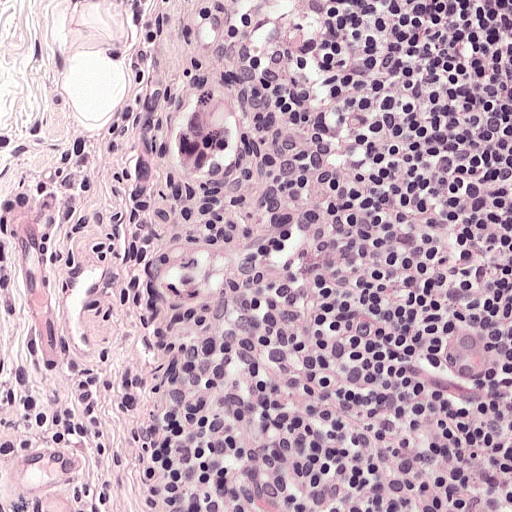
H&E-stained section of a sentinel lymph node (breast cancer), from a whole-slide image, viewed at about 20×: the field is about 0.25 mm across.
Question: Describe where the metastatic carcinoma lies in this crop.
Answer: One metastatic tumour region; its boundary, reduced to 10 corners and listed clockwise: (208, 84), (228, 98), (238, 134), (232, 166), (214, 180), (194, 180), (180, 168), (178, 131), (183, 112), (194, 98).
Tumour covers under 5% of the frame.